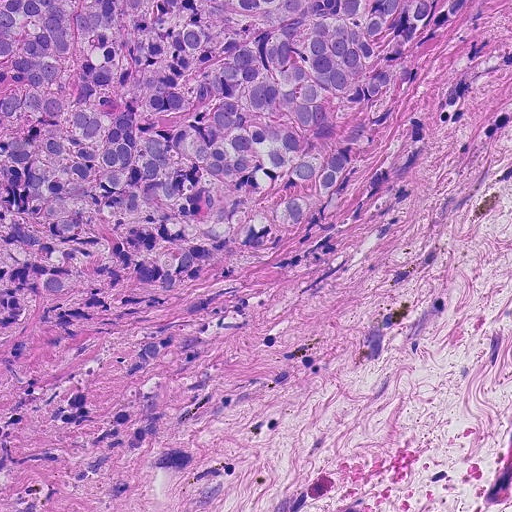
A 0.23-mm field of an H&E-stained sentinel lymph node from a breast-cancer patient (whole-slide image), shown at about 20×.
Metastatic tumour outline, simplified to 9 points and listed clockwise in crop pixels (x, y): (0, 0), (472, 0), (315, 225), (259, 260), (234, 253), (162, 293), (110, 282), (58, 297), (6, 288).
Tumour covers about 40% of the frame.